Question: 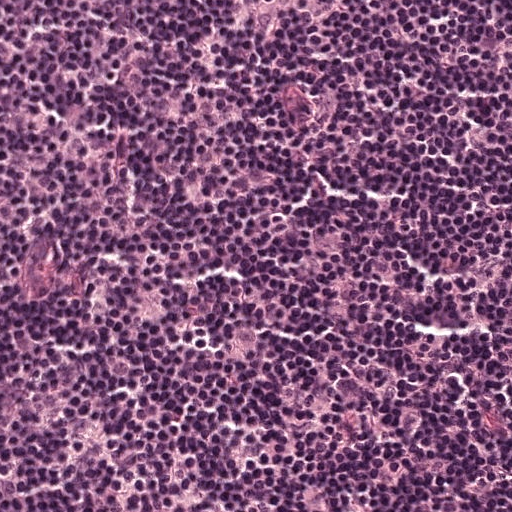
At roughly what magnification is this field shown?

Choices:
 (A) about 2.5×
 (B) about 20×
 (C) about 10×
 (D) about 40×
 (E) about 5×

Answer: (B) about 20×
H&E-stained section of a sentinel lymph node (breast cancer), from a whole-slide image, viewed at about 20×: the field is about 0.25 mm across.